A 0.25-mm field of an H&E-stained sentinel lymph node from a breast-cancer patient (whole-slide image), shown at about 20×.
Question: 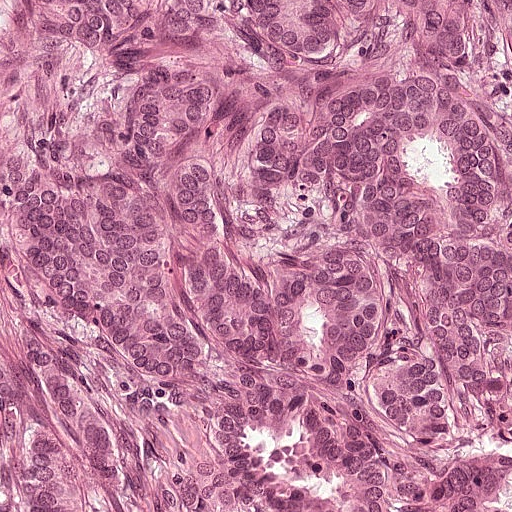
Estimate the proportion of this field that is metastatic tumour.

Choices:
 (A) none: no tumour is outlined
 (B) about 25% to 45%
 (C) about 5% or less
 (D) about 50% or more
 (E) about 10% to 20%

Answer: (D) about 50% or more
Over 95% of the field is tumour.
Metastatic tumour covers the whole field.